Image:
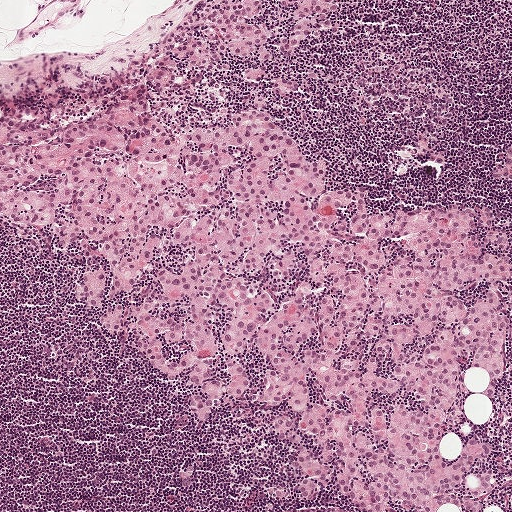
H&E-stained section of a sentinel lymph node (breast cancer), from a whole-slide image, viewed at about 5×: the field is about 1 mm across.
Question:
Is any metastatic breast cancer visible in this crop?
Answer:
Yes.
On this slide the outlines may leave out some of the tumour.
Outlines of seven tumour regions, largest first (closed clockwise paths, crop pixels): region 1: (197, 36), (229, 71), (178, 66), (174, 133), (262, 95), (322, 194), (491, 207), (511, 348), (447, 418), (493, 446), (493, 491), (455, 491), (482, 511), (367, 511), (338, 456), (302, 497), (257, 347), (199, 420), (190, 367), (77, 300), (103, 252), (0, 216), (0, 116), (80, 121); region 2: (262, 0), (263, 12), (245, 21), (248, 24), (263, 23), (273, 33), (265, 46), (272, 56), (262, 61), (260, 47), (246, 59), (231, 54), (227, 47), (223, 54), (219, 52), (216, 48), (218, 43), (223, 43), (222, 29), (205, 15), (220, 7), (219, 1); region 3: (280, 0), (334, 0), (339, 4), (336, 13), (328, 13), (326, 18), (339, 24), (336, 34), (328, 33), (323, 29), (318, 38), (307, 37), (296, 54), (287, 58), (281, 56), (276, 50), (277, 43), (288, 34), (289, 27), (294, 24), (294, 6), (290, 4), (282, 8), (278, 7); region 4: (289, 75), (297, 80), (300, 91), (292, 96), (283, 98), (273, 93), (270, 85), (275, 78); region 5: (511, 146), (511, 180), (500, 180), (488, 176), (493, 167), (502, 163), (504, 154), (508, 148); region 6: (265, 65), (269, 72), (262, 82), (256, 82), (248, 81), (242, 76), (241, 70), (256, 69); region 7: (429, 153), (441, 154), (445, 160), (442, 164), (430, 163), (428, 158).
The annotated tumour makes up about 50% of the crop.

Image:
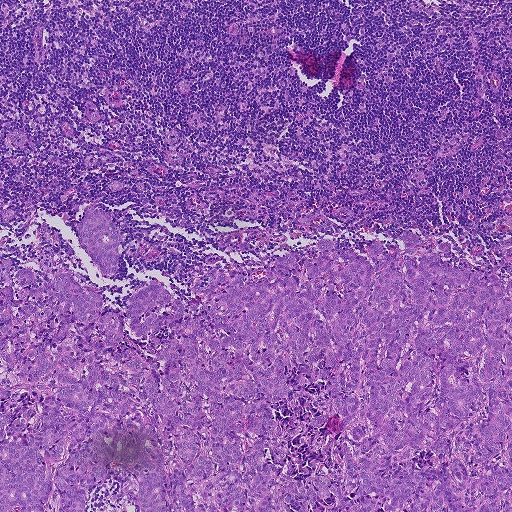
This is a crop of a whole-slide image: an H&E-stained breast-cancer sentinel lymph node section at roughly 5× magnification (the crop spans about 0.93 mm).
Question:
Is any metastatic breast cancer visible in this crop?
Answer:
Yes.
Metastatic tumour outline, simplified to 24 points and listed clockwise in crop pixels (x, y): (96, 201), (121, 235), (119, 269), (104, 290), (119, 307), (151, 278), (195, 295), (192, 280), (215, 268), (321, 238), (361, 251), (382, 239), (394, 250), (404, 227), (505, 275), (511, 511), (0, 511), (0, 262), (12, 261), (13, 279), (53, 248), (54, 260), (91, 284), (73, 246).
About 50% of the image area is annotated as tumour.

Image:
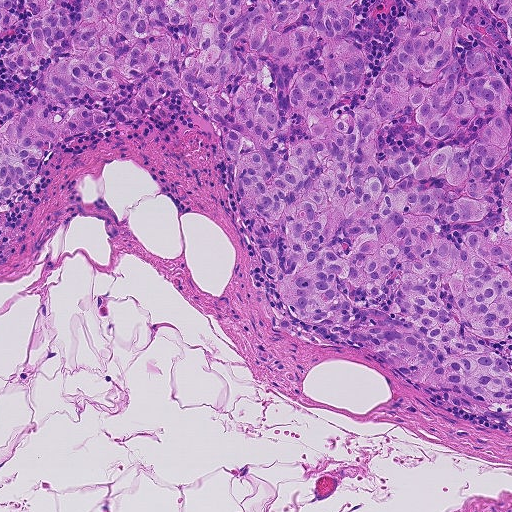
Lymph node section stained with H&E, from a whole-slide image of a breast-cancer sentinel node. Magnification about 10×, about 0.46 mm across the frame.
Question:
Is any metastatic breast cancer visible in this crop?
Answer:
Yes.
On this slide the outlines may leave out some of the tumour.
Tumour region outline (a closed clockwise path, crop pixels): (0, 0), (511, 0), (511, 347), (483, 343), (511, 364), (511, 426), (306, 324), (286, 310), (224, 146), (174, 92), (144, 114), (70, 138), (0, 206), (0, 92), (20, 107), (40, 88), (37, 70), (8, 73), (0, 56), (30, 32), (0, 32).
About 50% of the image area is annotated as tumour.

Image:
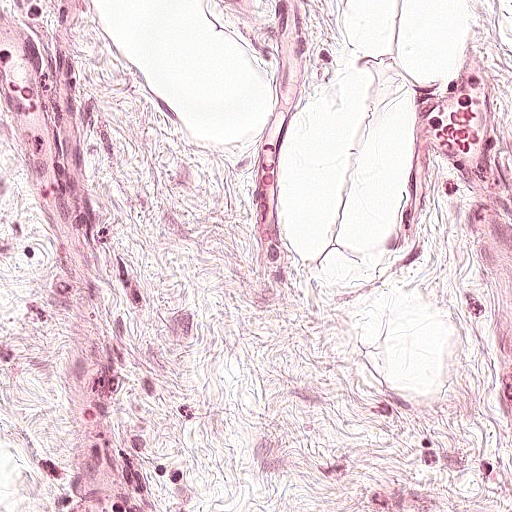
A 0.25-mm field of an H&E-stained sentinel lymph node from a breast-cancer patient (whole-slide image), shown at about 20×.
Question:
Is any metastatic breast cancer visible in this crop?
Answer:
No. No metastatic tumour is outlined in this field.